Question: 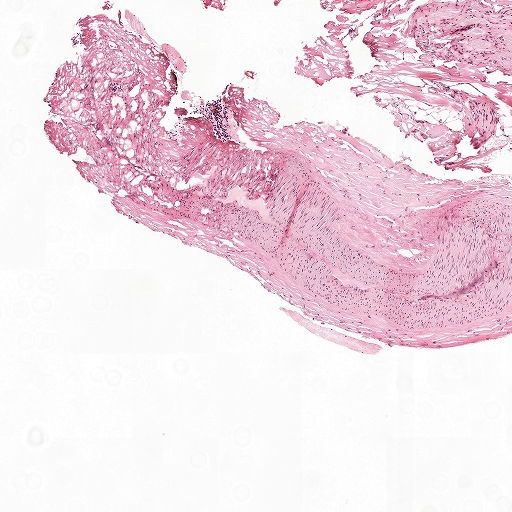
H&E-stained section of a sentinel lymph node (breast cancer), from a whole-slide image, viewed at about 2.5×: the field is about 2.0 mm across.
Estimate the proportion of this field that is metastatic tumour.

Choices:
 (A) none: no tumour is outlined
 (B) about 10% to 20%
 (C) about 25% to 45%
 (D) about 50% or more
 (E) about 5% or less

Answer: (A) none: no tumour is outlined
No metastatic tumour is outlined in this field.